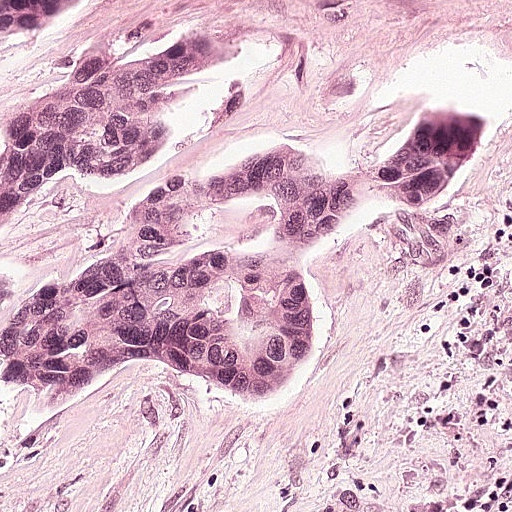
A 0.25-mm field of an H&E-stained sentinel lymph node from a breast-cancer patient (whole-slide image), shown at about 20×.
This field holds annotated metastatic tumour.
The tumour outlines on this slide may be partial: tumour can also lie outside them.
Tumour region outline (a closed clockwise path, crop pixels): (470, 100), (495, 118), (501, 150), (488, 168), (418, 210), (370, 210), (331, 250), (302, 364), (277, 396), (204, 400), (95, 380), (2, 446), (0, 273), (79, 255), (138, 205), (236, 192), (304, 158), (379, 176).
About 25% of the image area is annotated as tumour.